Question: 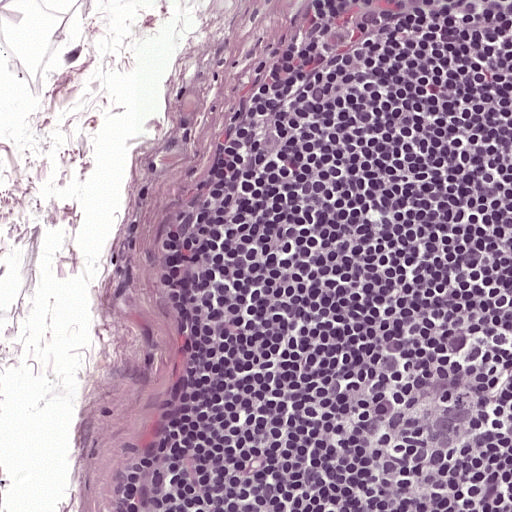
At roughly what magnification is this field shown?

Choices:
 (A) about 2.5×
 (B) about 20×
 (C) about 10×
 (D) about 40×
 (E) about 5×

Answer: (B) about 20×
A 0.25-mm field of an H&E-stained sentinel lymph node from a breast-cancer patient (whole-slide image), shown at about 20×.